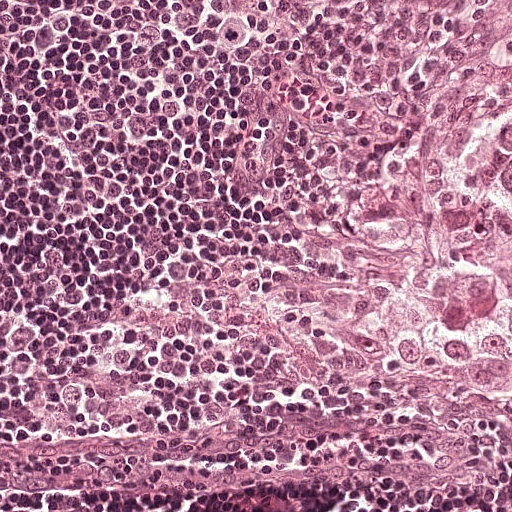
A 0.25-mm field of an H&E-stained sentinel lymph node from a breast-cancer patient (whole-slide image), shown at about 20×.
Question: Where is the metastatic tumour in this field? Give each region's outline as (x, y) pixel points.
Answer: Tumour region outline (a closed clockwise path, crop pixels): (178, 0), (511, 0), (511, 413), (476, 422), (425, 407), (318, 438), (269, 438), (166, 408), (108, 376), (118, 285), (218, 185), (236, 148), (230, 61).
About 55% of the image area is annotated as tumour.